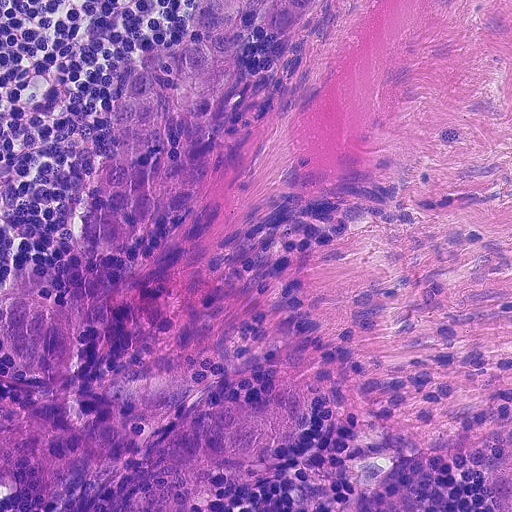
A 0.23-mm field of an H&E-stained sentinel lymph node from a breast-cancer patient (whole-slide image), shown at about 20×.
Two metastatic tumour regions, each outlined as a closed clockwise path in crop pixels (x, y), largest first: region 1: (199, 0), (329, 0), (305, 52), (308, 80), (328, 94), (278, 119), (237, 195), (256, 215), (217, 258), (218, 286), (247, 285), (261, 310), (194, 362), (115, 393), (142, 409), (134, 464), (170, 421), (299, 370), (312, 394), (305, 422), (269, 467), (216, 488), (210, 511), (43, 511), (80, 472), (32, 490), (0, 483), (0, 381), (47, 383), (10, 352), (0, 299), (106, 280), (190, 206), (115, 256), (88, 262), (66, 244), (111, 144), (102, 118), (124, 68), (176, 48); region 2: (499, 466), (511, 471), (511, 511), (496, 511), (488, 483), (490, 470).
The annotated tumour makes up about 35% of the crop.